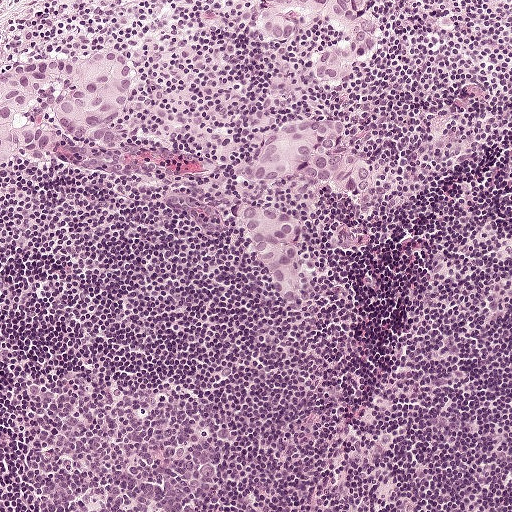
H&E-stained section of a sentinel lymph node (breast cancer), from a whole-slide image, viewed at about 10×: the field is about 0.5 mm across.
Boundaries of four metastatic tumour regions, simplified and listed clockwise, largest first: region 1: (107, 46), (130, 60), (134, 80), (122, 114), (108, 125), (100, 125), (86, 139), (54, 147), (45, 165), (0, 165), (0, 72), (32, 49), (56, 55); region 2: (324, 118), (343, 120), (344, 150), (363, 157), (371, 169), (367, 190), (355, 197), (344, 197), (332, 188), (299, 176), (280, 185), (258, 182), (255, 179), (254, 164), (260, 147), (291, 124); region 3: (256, 0), (365, 0), (380, 26), (376, 54), (352, 72), (324, 84), (309, 70), (320, 52), (339, 38), (337, 26), (328, 20), (312, 16), (301, 26), (294, 38), (284, 46), (266, 43), (256, 35), (251, 22); region 4: (230, 202), (284, 212), (299, 222), (298, 261), (299, 289), (294, 303), (289, 303), (279, 298), (264, 272), (260, 258), (248, 242), (242, 224), (225, 212).
About 10% of this field is tumour.